Lymph node section stained with H&E, from a whole-slide image of a breast-cancer sentinel node. Magnification about 20×, about 0.23 mm across the frame.
Question: 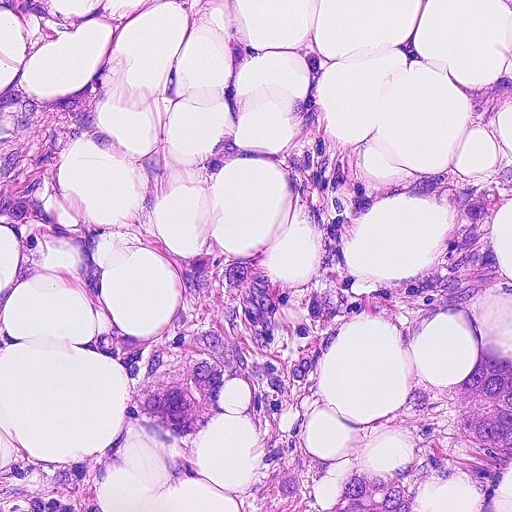
About how much of this crop is taken up by metastatic carcinoma?

Choices:
 (A) about 10% to 20%
 (B) about 25% to 45%
 (C) none: no tumour is outlined
 (D) about 5% or less
 (E) about 50% or more

Answer: (E) about 50% or more
Boundaries of three metastatic tumour regions, simplified and listed clockwise, largest first: region 1: (308, 42), (365, 171), (511, 171), (492, 225), (507, 288), (420, 325), (356, 318), (307, 422), (324, 507), (361, 466), (411, 455), (393, 406), (407, 382), (460, 380), (511, 342), (497, 511), (0, 511), (0, 90), (47, 101), (91, 81), (104, 101), (114, 158), (82, 140), (54, 176), (104, 236), (110, 306), (149, 334), (184, 304), (136, 222), (140, 150), (163, 138), (162, 251), (256, 260), (295, 287), (312, 269), (272, 158), (202, 176), (191, 155), (235, 132), (275, 151); region 2: (0, 0), (54, 0), (56, 4), (77, 16), (62, 37), (40, 45), (22, 28), (8, 8), (0, 7); region 3: (175, 0), (212, 0), (206, 2), (192, 20).
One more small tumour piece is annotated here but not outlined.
About 55% of the field is tumour.